Image:
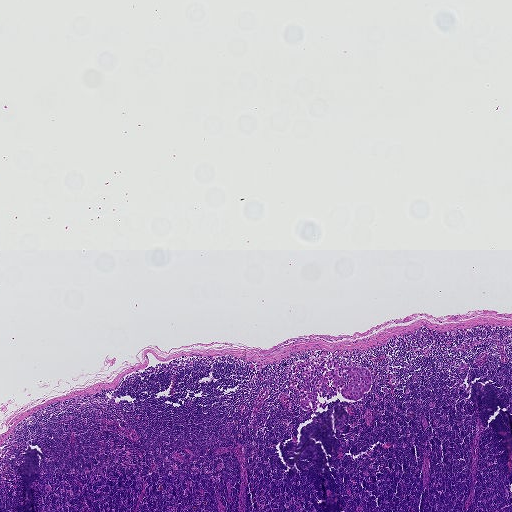
H&E-stained section of a sentinel lymph node (breast cancer), from a whole-slide image, viewed at about 2.5×: the field is about 1.9 mm across.
Question:
Where is the metastatic tumour in this field? Give each region's outline as (x, y) pixel points.
Answer:
The outlined metastatic tumour's edge, as a closed clockwise path of 24 points: (336, 362), (340, 367), (353, 366), (368, 369), (370, 387), (362, 397), (356, 401), (341, 396), (338, 392), (317, 392), (320, 402), (326, 402), (323, 408), (311, 410), (302, 408), (299, 403), (305, 382), (304, 376), (309, 379), (310, 391), (323, 374), (319, 367), (334, 367), (333, 363).
Tumour covers under 5% of the frame.